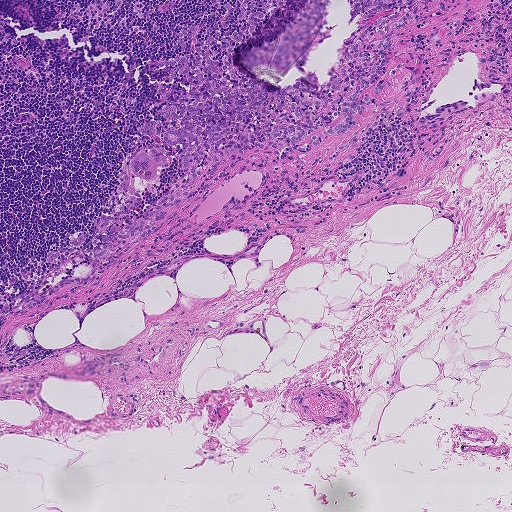
H&E-stained section of a sentinel lymph node (breast cancer), from a whole-slide image, viewed at about 5×: the field is about 0.93 mm across.
Tumour region outline (a closed clockwise path, crop pixels): (237, 0), (292, 0), (232, 58), (267, 92), (315, 89), (340, 74), (359, 28), (349, 0), (436, 0), (394, 35), (384, 73), (401, 62), (400, 70), (354, 116), (358, 126), (281, 159), (267, 146), (230, 156), (90, 283), (12, 311), (44, 290), (63, 260), (44, 252), (72, 246), (78, 229), (93, 240), (89, 225), (110, 215), (121, 165), (160, 137), (136, 134), (138, 125), (165, 122), (154, 90), (174, 68), (144, 60), (185, 52), (175, 38), (184, 24), (203, 41).
About 15% of the image area is annotated as tumour.